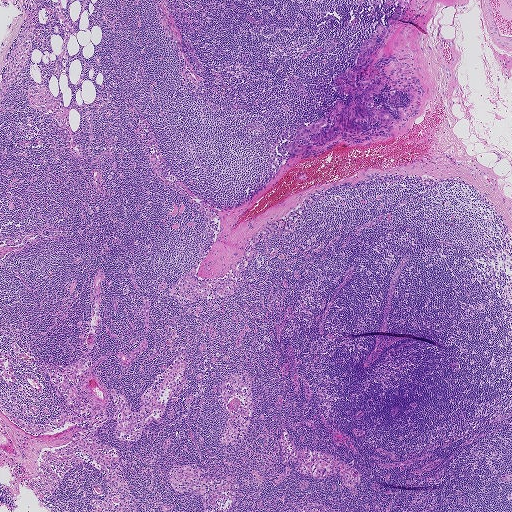
A 1.9-mm field of an H&E-stained sentinel lymph node from a breast-cancer patient (whole-slide image), shown at about 2.5×.
Tumour region outline (a closed clockwise path, crop pixels): (376, 26), (386, 27), (387, 45), (373, 66), (379, 72), (360, 83), (363, 91), (383, 80), (384, 86), (363, 106), (394, 118), (377, 123), (353, 118), (363, 131), (330, 127), (334, 133), (313, 144), (325, 144), (320, 149), (286, 151), (283, 145), (296, 140), (297, 128), (337, 115), (331, 113), (338, 99), (345, 106), (350, 101), (356, 92), (343, 93), (345, 85), (333, 78), (342, 72), (345, 81), (352, 81), (346, 71), (370, 59), (354, 64), (362, 42).
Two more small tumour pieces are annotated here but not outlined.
Under 5% of this field is tumour.